Question: 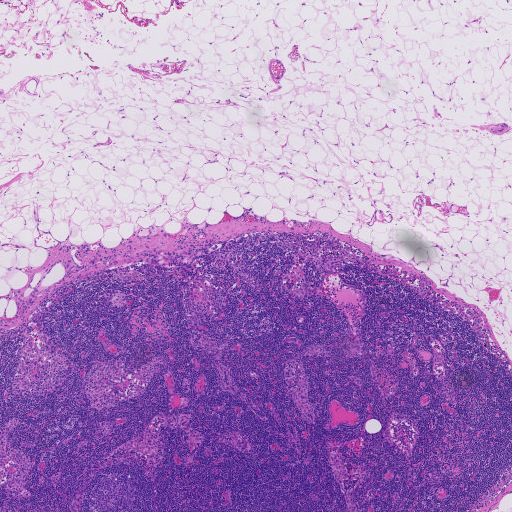
Which magnification is this H&E lymph node field most likely shown at?

Choices:
 (A) about 5×
 (B) about 2.5×
 (C) about 40×
 (D) about 10×
 (E) about 20×

Answer: (B) about 2.5×
This is a crop of a whole-slide image: an H&E-stained breast-cancer sentinel lymph node section at roughly 2.5× magnification (the crop spans about 1.9 mm).